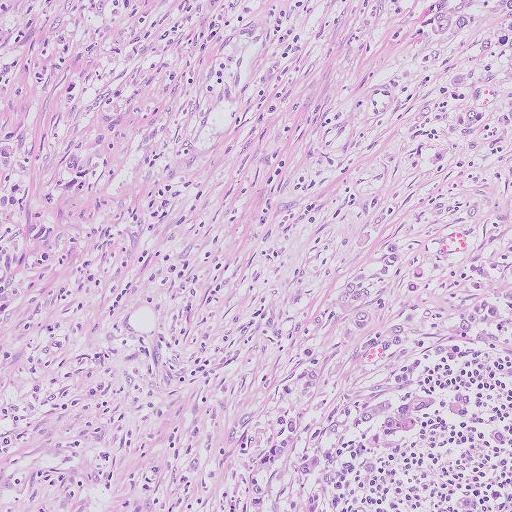
H&E-stained section of a sentinel lymph node (breast cancer), from a whole-slide image, viewed at about 10×: the field is about 0.51 mm across.
Metastatic tumour covers the whole field.
The annotated tumour makes up over 95% of the crop.